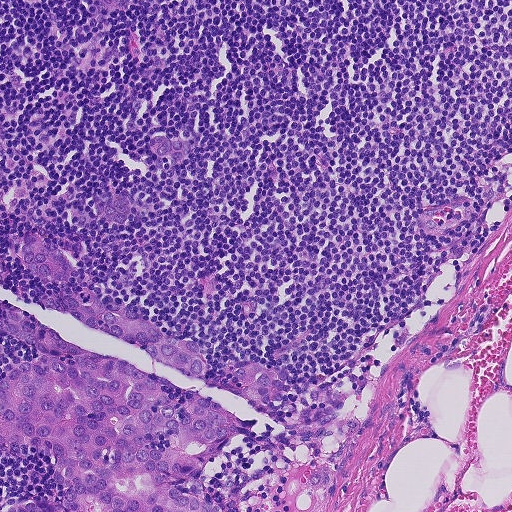
This is a crop of a whole-slide image: an H&E-stained breast-cancer sentinel lymph node section at roughly 10× magnification (the crop spans about 0.46 mm).
Question: Is any metastatic breast cancer visible in this crop?
Answer: Yes.
The outlined metastatic tumour's edge, as a closed clockwise path of 23 points: (51, 236), (75, 272), (66, 292), (197, 341), (216, 377), (272, 362), (287, 374), (279, 430), (224, 439), (200, 469), (220, 511), (1, 511), (26, 498), (64, 502), (65, 488), (51, 454), (0, 446), (0, 257), (17, 296), (35, 303), (54, 286), (27, 277), (17, 242).
About 20% of the image area is annotated as tumour.